Question: 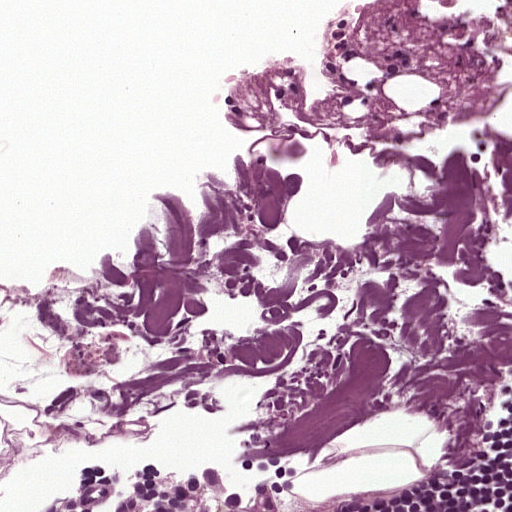
At roughly what magnification is this field shown?

Choices:
 (A) about 20×
 (B) about 40×
 (C) about 5×
 (D) about 2.5×
 (E) about 10×

Answer: (A) about 20×
H&E-stained section of a sentinel lymph node (breast cancer), from a whole-slide image, viewed at about 20×: the field is about 0.25 mm across.